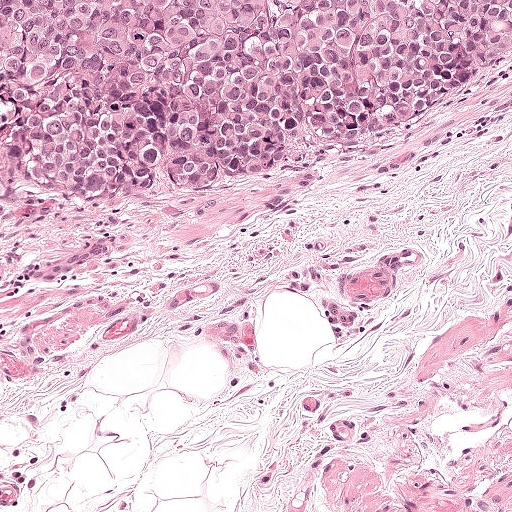
A 0.5-mm field of an H&E-stained sentinel lymph node from a breast-cancer patient (whole-slide image), shown at about 10×.
Tumour region outline (a closed clockwise path, crop pixels): (0, 0), (511, 0), (511, 94), (365, 133), (255, 188), (204, 200), (0, 200).
Tumour covers about 30% of the frame.